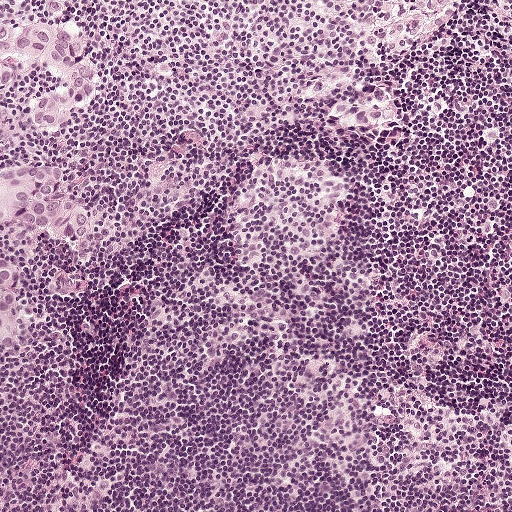
This is a crop of a whole-slide image: an H&E-stained breast-cancer sentinel lymph node section at roughly 10× magnification (the crop spans about 0.5 mm).
Outlines of four tumour regions, largest first (closed clockwise paths, crop pixels): region 1: (0, 18), (54, 22), (76, 32), (99, 76), (92, 103), (46, 130), (36, 127), (27, 116), (38, 98), (57, 84), (52, 70), (30, 62), (19, 72), (12, 84), (2, 92); region 2: (42, 164), (61, 166), (62, 196), (81, 203), (89, 215), (85, 236), (73, 243), (62, 243), (50, 234), (17, 222), (0, 230), (0, 177), (9, 170); region 3: (382, 84), (386, 94), (388, 94), (391, 114), (388, 119), (372, 125), (352, 125), (340, 122), (334, 118), (331, 108), (338, 100), (361, 98), (369, 95), (374, 85); region 4: (0, 258), (12, 263), (17, 268), (17, 298), (16, 307), (17, 335), (12, 349), (7, 349), (0, 346).
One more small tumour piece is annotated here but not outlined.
About 5% of this field is tumour.